Question: 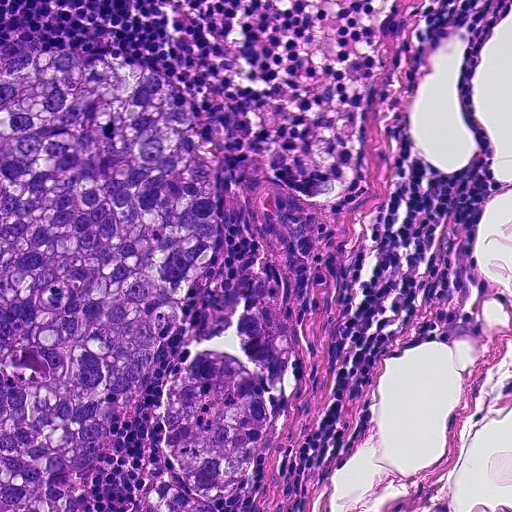
H&E-stained section of a sentinel lymph node (breast cancer), from a whole-slide image, viewed at about 20×: the field is about 0.23 mm across.
Estimate the proportion of this field that is metastatic tumour.

Choices:
 (A) about 5% or less
 (B) about 25% to 45%
 (C) none: no tumour is outlined
 (D) about 50% or more
 (E) about 10% to 20%

Answer: (B) about 25% to 45%
About 35% of the field is tumour.
Boundaries of two metastatic tumour regions, simplified and listed clockwise, largest first: region 1: (77, 50), (180, 84), (220, 187), (220, 224), (196, 296), (69, 511), (0, 511), (0, 69); region 2: (240, 304), (289, 356), (286, 391), (240, 489), (220, 509), (124, 511), (153, 450), (158, 416), (172, 382), (190, 350), (223, 335).